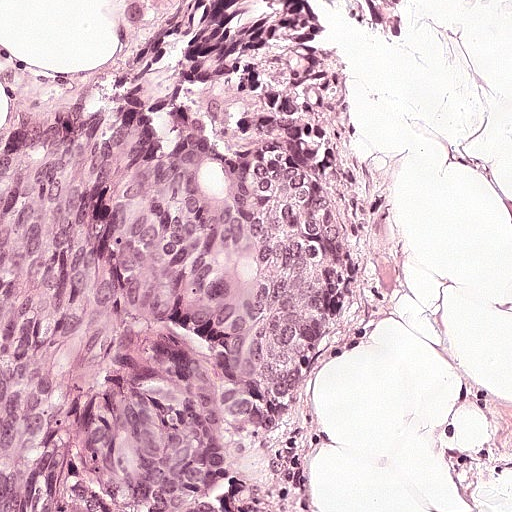
H&E-stained section of a sentinel lymph node (breast cancer), from a whole-slide image, viewed at about 20×: the field is about 0.25 mm across.
Metastatic tumour is annotated in this field.
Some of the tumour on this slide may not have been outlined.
Metastatic tumour outline, simplified to 9 points and listed clockwise in crop pixels (x, y): (67, 0), (230, 0), (413, 71), (413, 274), (392, 392), (342, 511), (0, 511), (0, 68), (30, 28).
About 75% of the image area is annotated as tumour.